Image:
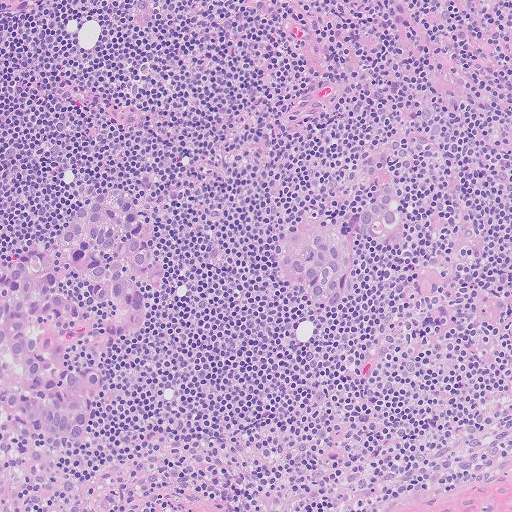
Lymph node section stained with H&E, from a whole-slide image of a breast-cancer sentinel node. Magnification about 10×, about 0.51 mm across the frame.
Question:
Trace the edge of each tumour region in this crop, as (x, y) pixel points.
Answer:
Boundaries of three metastatic tumour regions, simplified and listed clockwise, largest first: region 1: (124, 188), (146, 215), (163, 265), (158, 291), (145, 296), (136, 334), (100, 358), (74, 350), (72, 363), (99, 375), (100, 389), (88, 444), (76, 449), (0, 433), (0, 249), (50, 240), (98, 189); region 2: (338, 213), (352, 240), (353, 253), (351, 279), (344, 306), (331, 310), (318, 308), (299, 288), (286, 284), (276, 276), (273, 263), (285, 236), (295, 224); region 3: (398, 178), (408, 204), (410, 220), (409, 236), (402, 250), (390, 253), (376, 250), (365, 243), (357, 230), (364, 200), (373, 189), (383, 180).
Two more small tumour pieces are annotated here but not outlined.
About 15% of the image area is annotated as tumour.